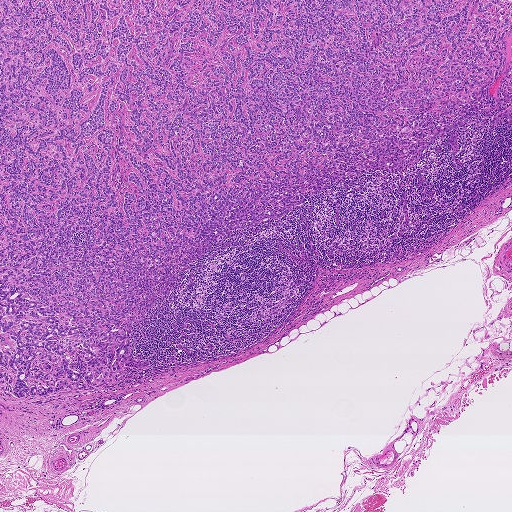
Lymph node section stained with H&E, from a whole-slide image of a breast-cancer sentinel node. Magnification about 2.5×, about 1.9 mm across the frame.
Metastatic tumour is annotated in this field.
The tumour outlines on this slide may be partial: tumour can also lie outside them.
Metastatic tumour outline, simplified to 20 points and listed clockwise in crop pixels (x, y): (0, 0), (511, 0), (511, 125), (494, 126), (494, 116), (442, 131), (413, 165), (361, 171), (210, 243), (165, 294), (162, 282), (153, 288), (153, 306), (134, 319), (131, 357), (151, 364), (121, 367), (135, 380), (20, 397), (2, 384).
About 50% of the image area is annotated as tumour.